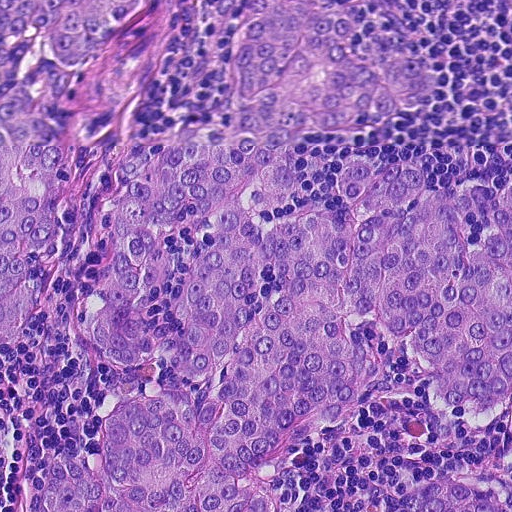
This is a crop of a whole-slide image: an H&E-stained breast-cancer sentinel lymph node section at roughly 20× magnification (the crop spans about 0.23 mm).
Boundaries of four metastatic tumour regions, simplified and listed clockwise, largest first: region 1: (256, 0), (321, 0), (432, 60), (440, 92), (304, 135), (262, 230), (340, 208), (348, 161), (511, 175), (511, 398), (438, 408), (362, 320), (394, 378), (261, 466), (290, 503), (32, 511), (50, 442), (98, 468), (102, 418), (228, 365), (116, 365), (78, 310), (124, 176), (224, 109); region 2: (26, 84), (55, 128), (62, 163), (54, 198), (53, 235), (42, 250), (24, 244), (28, 262), (41, 265), (44, 283), (18, 331), (2, 341), (0, 100); region 3: (0, 0), (151, 0), (145, 9), (116, 30), (94, 61), (77, 66), (58, 66), (46, 51), (46, 32), (28, 33), (4, 41), (8, 58), (0, 68); region 4: (451, 473), (476, 474), (498, 482), (511, 499), (511, 511), (413, 511), (408, 496).
About 60% of the image area is annotated as tumour.